Image:
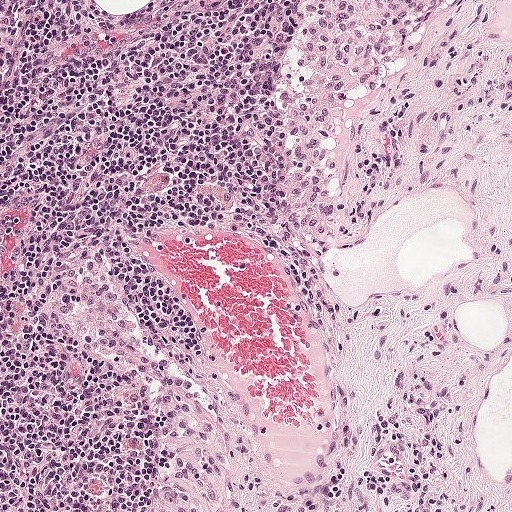
H&E-stained section of a sentinel lymph node (breast cancer), from a whole-slide image, viewed at about 10×: the field is about 0.5 mm across.
Question:
Is there metastatic carcinoma in this field?
Answer:
No, this field holds no outlined metastasis.